Question: 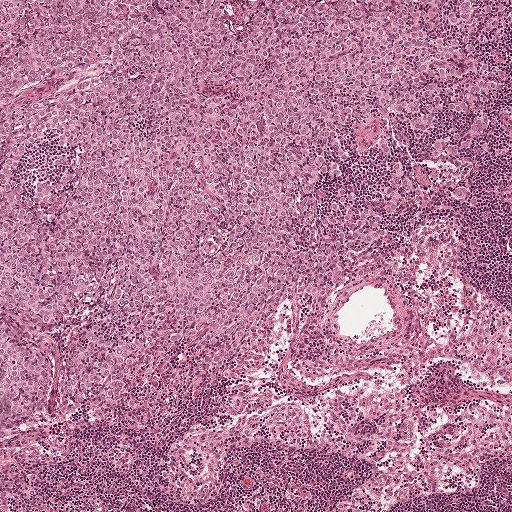
Lymph node section stained with H&E, from a whole-slide image of a breast-cancer sentinel node. Magnification about 5×, about 1 mm across the frame.
Estimate the proportion of this field that is metastatic tumour.

Choices:
 (A) about 25% to 45%
 (B) none: no tumour is outlined
 (C) about 50% or more
 (D) about 5% or less
 (E) about 10% to 20%

Answer: (C) about 50% or more
About 55% of the field is tumour.
Boundaries of three metastatic tumour regions, simplified and listed clockwise, largest first: region 1: (0, 0), (237, 25), (474, 0), (431, 32), (474, 54), (431, 70), (498, 74), (487, 136), (442, 156), (465, 118), (351, 120), (293, 213), (346, 186), (386, 235), (327, 301), (268, 301), (215, 389), (186, 390), (187, 339), (72, 421), (61, 354), (96, 307), (0, 313); region 2: (0, 321), (44, 345), (51, 356), (50, 387), (41, 408), (28, 424), (0, 430); region 3: (377, 137), (386, 140), (390, 148), (387, 157), (403, 166), (402, 177), (408, 178), (412, 185), (412, 192), (406, 197), (402, 209), (392, 213), (384, 212), (381, 209), (381, 198), (388, 177), (388, 170), (386, 162), (373, 152).